H&E-stained section of a sentinel lymph node (breast cancer), from a whole-slide image, viewed at about 20×: the field is about 0.25 mm across.
Image:
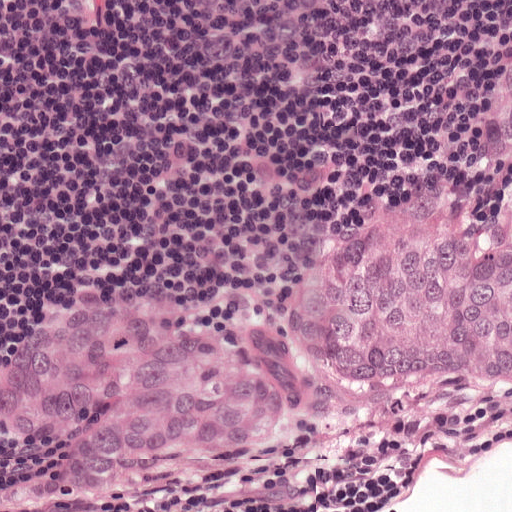
Question:
Where is the metastatic tumour in this field? Give each region's outline as (x, y) pixel points.
Answer:
The outlined metastatic tumour's edge, as a closed clockwise path of 11 points: (511, 33), (511, 398), (452, 399), (366, 428), (289, 480), (201, 508), (0, 511), (0, 329), (255, 260), (341, 224), (422, 167).
Tumour covers about 45% of the frame.